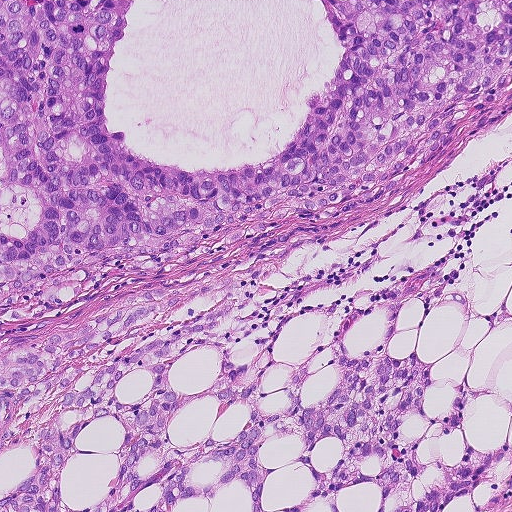
This is a crop of a whole-slide image: an H&E-stained breast-cancer sentinel lymph node section at roughly 10× magnification (the crop spans about 0.46 mm).
This field holds annotated metastatic tumour.
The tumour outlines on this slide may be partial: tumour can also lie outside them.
Metastatic tumour outline, simplified to 20 points and listed clockwise in crop pixels (x, y): (0, 0), (136, 0), (111, 112), (198, 171), (282, 144), (338, 47), (315, 0), (511, 0), (511, 116), (211, 336), (278, 412), (404, 294), (392, 353), (436, 366), (426, 411), (465, 382), (472, 443), (511, 443), (507, 509), (0, 511).
The annotated tumour makes up about 70% of the crop.